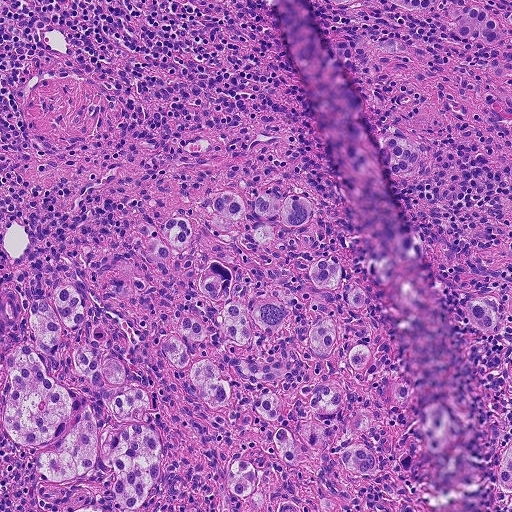
This is a crop of a whole-slide image: an H&E-stained breast-cancer sentinel lymph node section at roughly 10× magnification (the crop spans about 0.46 mm).
Outlines of the eight largest metastatic tumour regions, each a closed clockwise path in crop pixels (x, y), largest first: region 1: (337, 258), (367, 296), (361, 308), (333, 293), (334, 319), (379, 364), (360, 375), (336, 349), (318, 356), (309, 333), (324, 314), (292, 313), (300, 360), (280, 391), (338, 380), (343, 414), (369, 422), (358, 442), (379, 474), (355, 475), (309, 446), (302, 469), (289, 467), (270, 436), (280, 426), (258, 412), (228, 435), (160, 349), (175, 306), (209, 321), (221, 304), (198, 290), (202, 266), (228, 263), (234, 300), (248, 305), (274, 291), (311, 297), (311, 261); region 2: (66, 285), (79, 291), (86, 319), (78, 330), (64, 328), (60, 346), (100, 349), (150, 393), (157, 406), (158, 477), (139, 511), (122, 511), (110, 488), (112, 474), (90, 477), (112, 511), (40, 511), (39, 450), (20, 447), (0, 424), (4, 365), (8, 351), (34, 343), (24, 309); region 3: (228, 191), (252, 200), (267, 193), (279, 197), (292, 192), (304, 194), (312, 204), (310, 217), (301, 226), (288, 228), (276, 222), (283, 238), (275, 249), (250, 251), (238, 244), (224, 242), (212, 236), (198, 208), (205, 198), (216, 192); region 4: (382, 0), (438, 0), (462, 8), (476, 6), (489, 12), (499, 21), (511, 11), (511, 26), (507, 22), (501, 24), (504, 35), (498, 48), (485, 48), (473, 40), (459, 37), (442, 14), (429, 11), (415, 14), (388, 4); region 5: (182, 216), (193, 222), (193, 235), (185, 246), (171, 248), (174, 257), (162, 260), (150, 256), (138, 233), (143, 222), (154, 228), (162, 238), (160, 227), (170, 218); region 6: (388, 134), (412, 139), (420, 150), (420, 163), (413, 174), (398, 175), (385, 172), (378, 160), (377, 147), (384, 136); region 7: (467, 296), (480, 296), (492, 302), (500, 312), (500, 324), (492, 334), (479, 333), (466, 320), (463, 308); region 8: (244, 460), (255, 467), (257, 478), (256, 491), (245, 499), (233, 496), (226, 485), (232, 463).
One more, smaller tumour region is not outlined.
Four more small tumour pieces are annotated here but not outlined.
About 25% of the image area is annotated as tumour.